Image:
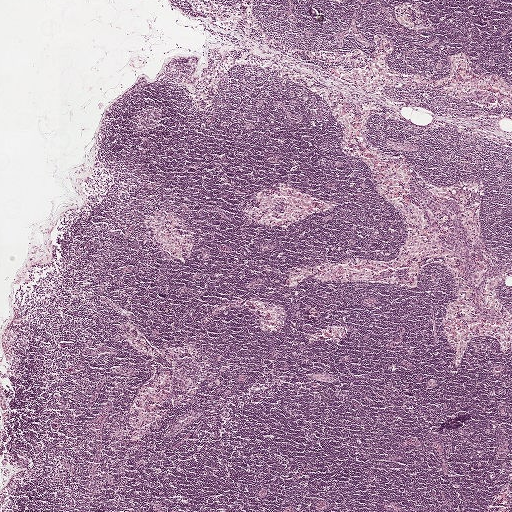
This is a crop of a whole-slide image: an H&E-stained breast-cancer sentinel lymph node section at roughly 2.5× magnification (the crop spans about 2.0 mm).
Question:
Does this lymph node field contain metastatic tumour?
Answer:
No, this field holds no outlined metastasis.